Lymph node section stained with H&E, from a whole-slide image of a breast-cancer sentinel node. Magnification about 2.5×, about 2.0 mm across the frame.
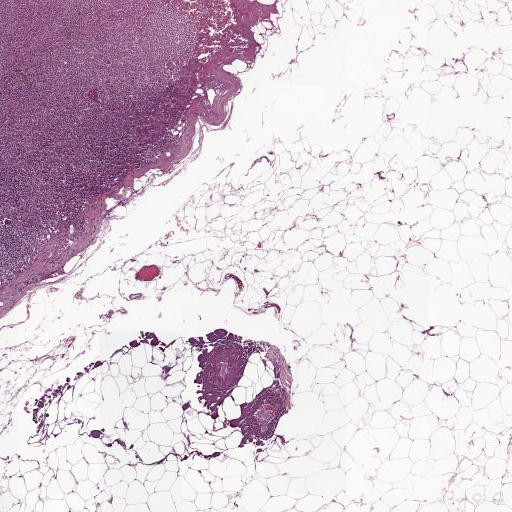
One metastatic tumour region; its boundary, reduced to 21 corners and listed clockwise: (192, 57), (199, 59), (200, 63), (199, 83), (192, 104), (188, 106), (184, 124), (181, 121), (173, 130), (173, 136), (153, 146), (138, 150), (134, 148), (122, 137), (115, 118), (137, 99), (141, 111), (149, 106), (147, 97), (167, 86), (173, 75).
Tumour covers under 5% of the frame.